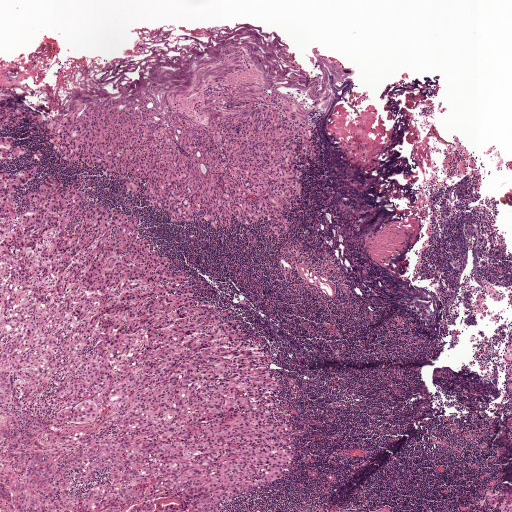
H&E-stained section of a sentinel lymph node (breast cancer), from a whole-slide image, viewed at about 2.5×: the field is about 2.0 mm across.
Three metastatic tumour regions, each outlined as a closed clockwise path in crop pixels (x, y), largest first: region 1: (0, 137), (44, 151), (26, 194), (59, 176), (136, 214), (273, 354), (300, 429), (287, 478), (218, 511), (0, 511); region 2: (245, 44), (314, 116), (311, 180), (284, 238), (172, 222), (49, 142), (45, 126), (66, 102), (145, 92), (160, 98); region 3: (511, 338), (511, 406), (505, 390), (502, 373), (503, 358).
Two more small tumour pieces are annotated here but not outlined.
Tumour covers about 40% of the frame.